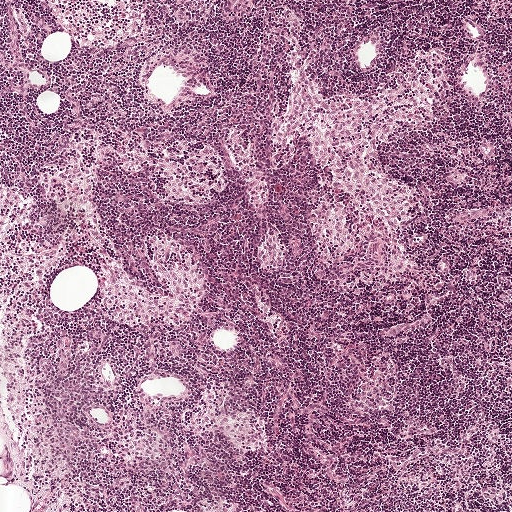
Lymph node section stained with H&E, from a whole-slide image of a breast-cancer sentinel node. Magnification about 5×, about 1 mm across the frame.
Question: Does this lymph node field contain metastatic tumour?
Answer: No. No metastatic tumour is outlined in this field.